Question: 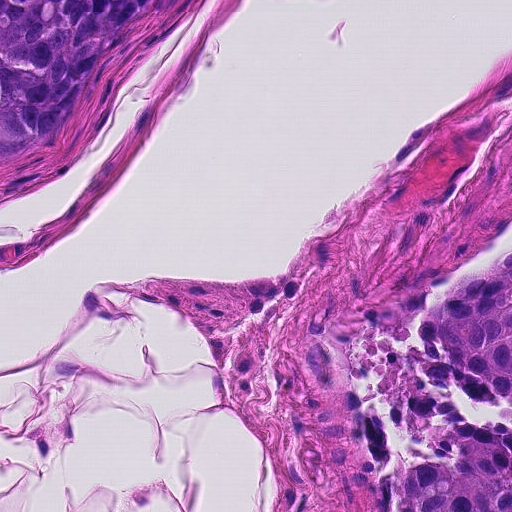
A 0.23-mm field of an H&E-stained sentinel lymph node from a breast-cancer patient (whole-slide image), shown at about 20×.
What fraction of the image area is metastatic tumour?

Choices:
 (A) about 25% to 45%
 (B) about 10% to 20%
 (C) about 5% or less
 (D) none: no tumour is outlined
 (E) about 50% or more

Answer: (B) about 10% to 20%
About 15% of the field is tumour.
Boundaries of two metastatic tumour regions, simplified and listed clockwise, largest first: region 1: (511, 251), (511, 511), (384, 511), (380, 466), (411, 440), (406, 400), (426, 319), (452, 286); region 2: (0, 0), (152, 0), (106, 60), (76, 116), (32, 157), (2, 168).